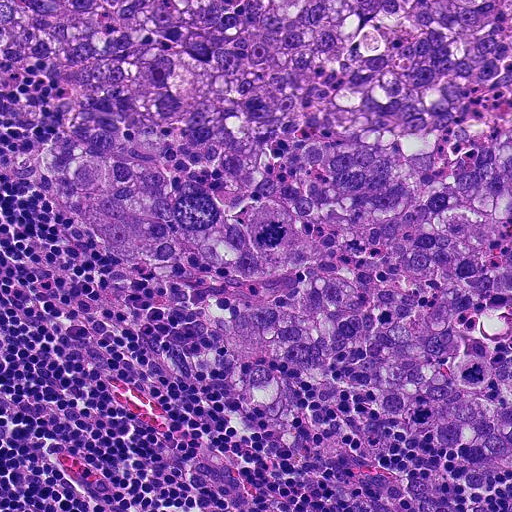
This is a crop of a whole-slide image: an H&E-stained breast-cancer sentinel lymph node section at roughly 20× magnification (the crop spans about 0.23 mm).
Question: Outline the metastatic carcinoma in this image, as closed paths of (x, y) pixel coordinates.
Answer: Metastatic tumour outline, simplified to 22 points and listed clockwise in crop pixels (x, y): (0, 0), (511, 0), (511, 477), (490, 492), (495, 511), (395, 511), (352, 494), (296, 460), (242, 384), (175, 380), (148, 364), (172, 344), (200, 352), (222, 328), (224, 272), (167, 252), (137, 263), (108, 252), (44, 176), (57, 89), (40, 63), (0, 69).
About 70% of this field is tumour.